Question: 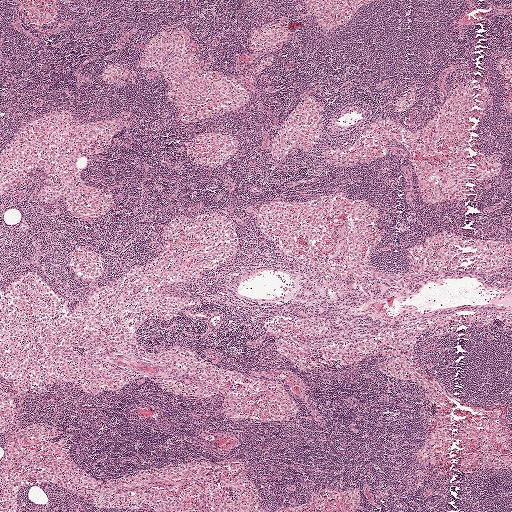
This is a crop of a whole-slide image: an H&E-stained breast-cancer sentinel lymph node section at roughly 2.5× magnification (the crop spans about 2.0 mm).
Roughly what share of this field is metastatic tumour?

Choices:
 (A) none: no tumour is outlined
 (B) about 50% or more
 (C) about 25% to 45%
 (D) about 10% to 20%
 (E) about 5% or less

Answer: (A) none: no tumour is outlined
No metastatic tumour is outlined in this field.